Question: 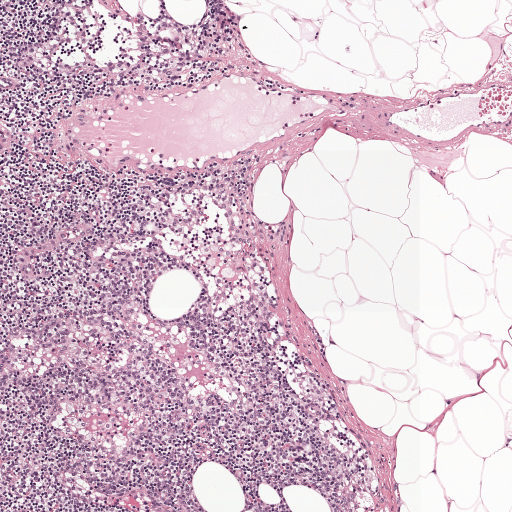
At roughly what magnification is this field shown?

Choices:
 (A) about 2.5×
 (B) about 40×
 (C) about 5×
 (D) about 10×
 (E) about 20×

Answer: (C) about 5×
Lymph node section stained with H&E, from a whole-slide image of a breast-cancer sentinel node. Magnification about 5×, about 1 mm across the frame.